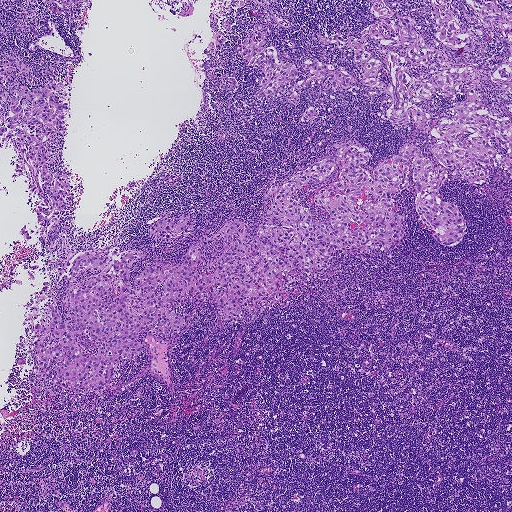
A 1.9-mm field of an H&E-stained sentinel lymph node from a breast-cancer patient (whole-slide image), shown at about 2.5×.
The eight largest tumour regions' boundaries, simplified and listed clockwise, largest first: region 1: (370, 0), (511, 100), (511, 178), (438, 190), (455, 246), (410, 172), (393, 249), (295, 261), (234, 321), (209, 291), (171, 302), (181, 328), (140, 331), (99, 394), (33, 363), (45, 302), (74, 324), (76, 251), (140, 250), (128, 286), (144, 296), (138, 272), (197, 239), (193, 280), (212, 273), (227, 222), (282, 223), (270, 186), (336, 143), (370, 172), (404, 142), (440, 164), (410, 110), (389, 120), (388, 72), (371, 39), (385, 88), (320, 43), (383, 19); region 2: (11, 53), (25, 62), (36, 61), (30, 68), (33, 84), (23, 76), (18, 80), (29, 90), (62, 80), (68, 87), (67, 135), (53, 134), (53, 142), (47, 141), (45, 148), (54, 161), (46, 167), (50, 172), (63, 169), (73, 173), (68, 176), (68, 186), (76, 188), (72, 191), (76, 204), (53, 222), (44, 235), (44, 231), (40, 235), (37, 221), (38, 195), (27, 196), (26, 177), (12, 177), (15, 164), (11, 165), (16, 154), (11, 139), (2, 145), (0, 60); region 3: (257, 30), (263, 31), (267, 39), (262, 46), (272, 45), (280, 55), (296, 65), (302, 79), (309, 76), (309, 72), (302, 66), (307, 58), (314, 57), (336, 67), (342, 65), (350, 72), (354, 80), (352, 86), (332, 88), (329, 82), (326, 81), (322, 85), (314, 80), (300, 88), (296, 104), (286, 101), (285, 98), (289, 93), (285, 89), (271, 95), (253, 96), (258, 88), (259, 78), (265, 76), (265, 72), (259, 64), (246, 65), (244, 62), (241, 41); region 4: (429, 0), (446, 0), (447, 7), (457, 18), (461, 28), (474, 36), (475, 51), (450, 48), (439, 44), (436, 40), (434, 35), (434, 30), (438, 27), (437, 13); region 5: (187, 213), (194, 217), (194, 226), (184, 238), (171, 241), (148, 234), (150, 227), (166, 216), (173, 218), (178, 214); region 6: (465, 0), (476, 0), (478, 6), (482, 6), (491, 1), (495, 1), (501, 10), (504, 8), (511, 13), (511, 21), (507, 20), (511, 26), (511, 42), (502, 33), (500, 26), (502, 23), (496, 22), (490, 27), (487, 27), (479, 14); region 7: (0, 0), (35, 0), (37, 3), (37, 6), (25, 4), (28, 7), (36, 11), (38, 14), (35, 16), (22, 20), (30, 24), (43, 36), (40, 37), (36, 37), (31, 29), (22, 31), (18, 29), (15, 26), (14, 21), (14, 17), (18, 14), (22, 14), (25, 11), (21, 9), (18, 6), (10, 2), (0, 1); region 8: (511, 54), (511, 94), (506, 91), (508, 97), (506, 97), (502, 95), (500, 92), (501, 88), (499, 85), (492, 82), (490, 79), (490, 76), (493, 70), (495, 68), (498, 66), (505, 63), (509, 58).
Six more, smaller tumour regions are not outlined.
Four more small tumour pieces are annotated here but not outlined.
The annotated tumour makes up about 25% of the crop.